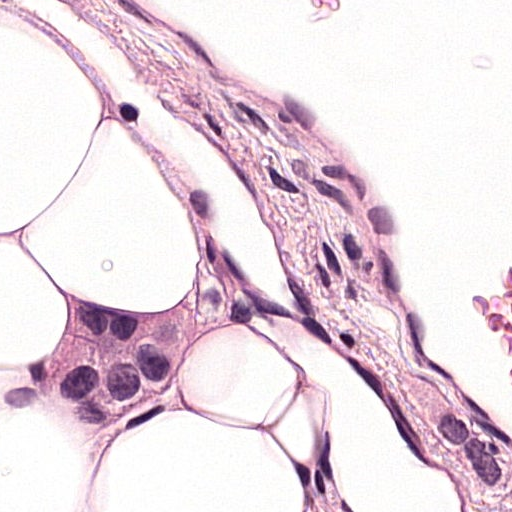
This is a crop of a whole-slide image: an H&E-stained breast-cancer sentinel lymph node section at roughly 40× magnification (the crop spans about 0.12 mm).
Question: Show where the tumour is in this image.
Answer: One metastatic tumour region; its boundary, reduced to 13 corners and listed clockwise: (162, 260), (173, 272), (231, 290), (229, 316), (196, 360), (196, 426), (140, 426), (88, 401), (3, 375), (0, 334), (10, 305), (55, 286), (155, 272).
The annotated tumour makes up about 10% of the crop.